This is a crop of a whole-slide image: an H&E-stained breast-cancer sentinel lymph node section at roughly 20× magnification (the crop spans about 0.25 mm).
Question: 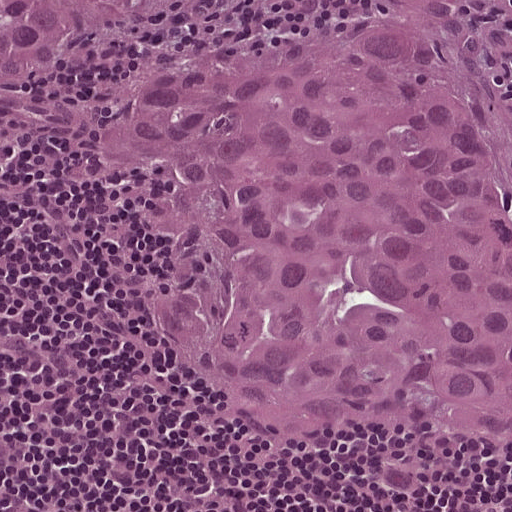
Roughly what share of this field is metastatic tumour?

Choices:
 (A) none: no tumour is outlined
 (B) about 10% to 20%
 (C) about 25% to 45%
 (D) about 50% or more
 (E) about 5% or less

Answer: (D) about 50% or more
About 65% of the field is tumour.
Two metastatic tumour regions, each outlined as a closed clockwise path in crop pixels (x, y), largest first: region 1: (361, 0), (511, 0), (511, 467), (256, 446), (144, 344), (118, 273), (96, 124), (158, 82); region 2: (0, 0), (215, 0), (189, 14), (117, 38), (61, 90), (0, 109).